Question: 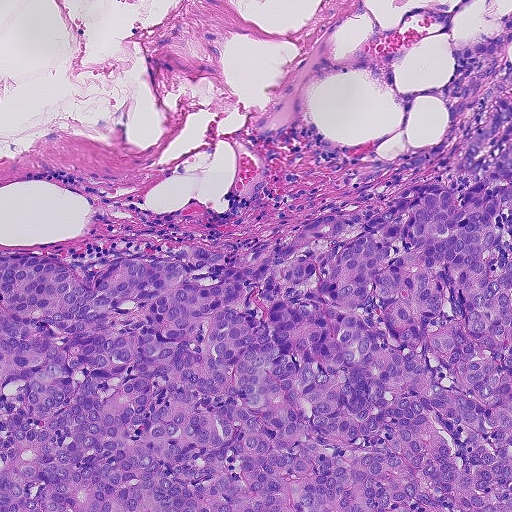
A 0.46-mm field of an H&E-stained sentinel lymph node from a breast-cancer patient (whole-slide image), shown at about 10×.
What fraction of the image area is metastatic tumour?

Choices:
 (A) about 5% or less
 (B) none: no tumour is outlined
 (C) about 25% to 45%
 (D) about 50% or more
 (E) about 10% to 20%

Answer: (D) about 50% or more
About 60% of the field is tumour.
Metastatic tumour outline, simplified to 20 points and listed clockwise in crop pixels (x, y): (511, 4), (511, 511), (0, 511), (0, 252), (72, 262), (282, 238), (326, 212), (362, 216), (406, 186), (474, 184), (483, 179), (450, 176), (452, 160), (494, 98), (463, 114), (439, 155), (393, 171), (443, 126), (450, 43), (498, 34).